Lymph node section stained with H&E, from a whole-slide image of a breast-cancer sentinel node. Magnification about 40×, about 0.12 mm across the frame.
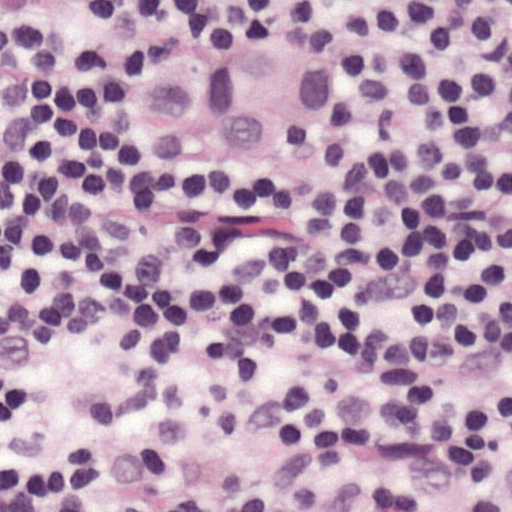
Metastatic tumour outline, simplified to 7 points and listed clockwise in crop pixels (x, y): (200, 24), (292, 33), (345, 182), (258, 210), (137, 197), (44, 130), (94, 48).
About 15% of this field is tumour.